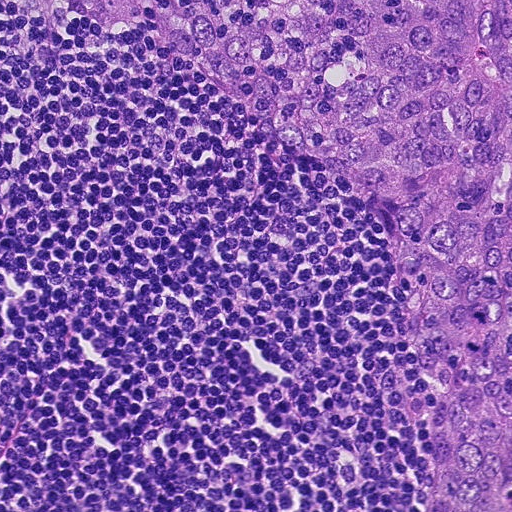
A 0.23-mm field of an H&E-stained sentinel lymph node from a breast-cancer patient (whole-slide image), shown at about 20×.
Metastatic tumour outline, simplified to 11 points and listed clockwise in crop pixels (x, y): (36, 0), (511, 0), (511, 511), (425, 511), (422, 424), (439, 395), (412, 349), (406, 301), (368, 207), (175, 56), (87, 15).
About 35% of the image area is annotated as tumour.